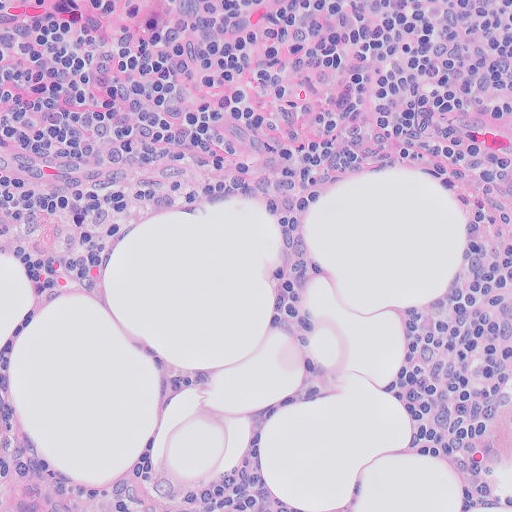
H&E-stained section of a sentinel lymph node (breast cancer), from a whole-slide image, viewed at about 20×: the field is about 0.26 mm across.